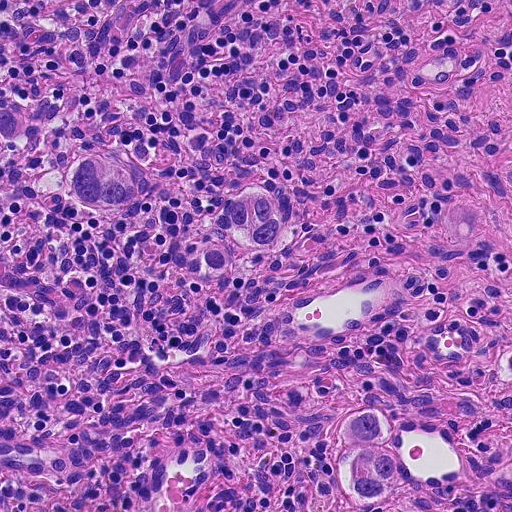
Lymph node section stained with H&E, from a whole-slide image of a breast-cancer sentinel node. Magnification about 20×, about 0.23 mm across the frame.
Question: Show where the tumour is in this image.
Answer: Metastatic tumour outline, simplified to 11 points and listed clockwise in crop pixels (x, y): (368, 411), (389, 426), (390, 447), (404, 466), (400, 491), (378, 506), (354, 498), (336, 478), (344, 452), (334, 442), (342, 418).
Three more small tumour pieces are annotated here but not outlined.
About 5% of this field is tumour.